Lymph node section stained with H&E, from a whole-slide image of a breast-cancer sentinel node. Magnification about 5×, about 0.93 mm across the frame.
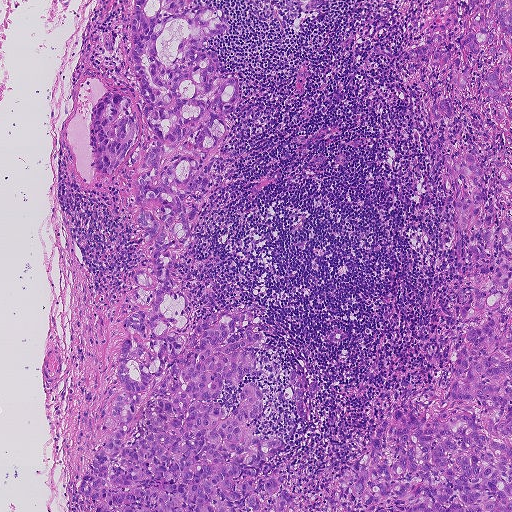
Tumour region outline (a closed clockwise path, crop pixels): (511, 0), (511, 511), (98, 511), (84, 499), (78, 479), (124, 390), (116, 374), (130, 276), (146, 249), (130, 180), (154, 146), (145, 114), (125, 163), (107, 176), (92, 161), (89, 128), (110, 90), (143, 103), (131, 3).
The annotated tumour makes up about 75% of the crop.